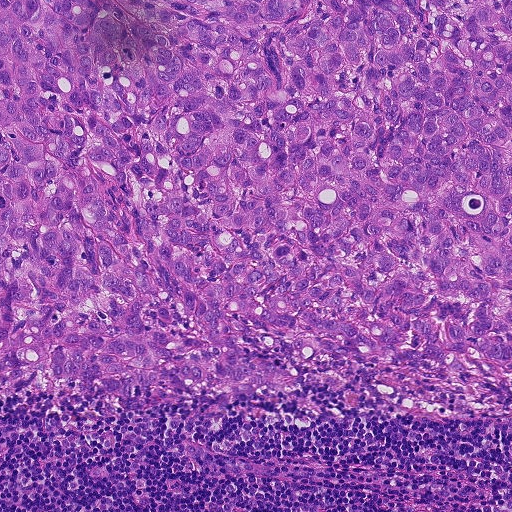
H&E-stained section of a sentinel lymph node (breast cancer), from a whole-slide image, viewed at about 10×: the field is about 0.46 mm across.
Tumour region outline (a closed clockwise path, crop pixels): (0, 0), (511, 0), (511, 360), (455, 353), (450, 365), (404, 358), (362, 369), (249, 330), (244, 343), (292, 372), (298, 395), (197, 395), (157, 382), (120, 400), (53, 407), (47, 395), (6, 390).
About 75% of this field is tumour.